Question: 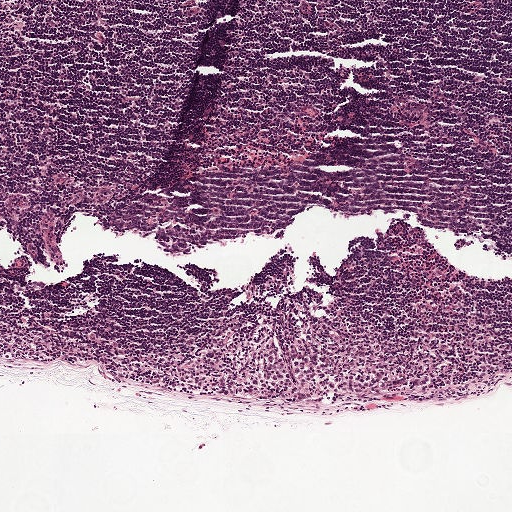
H&E-stained section of a sentinel lymph node (breast cancer), from a whole-slide image, viewed at about 5×: the field is about 1 mm across.
Roughly what share of this field is metastatic tumour?

Choices:
 (A) about 25% to 45%
 (B) about 5% or less
 (C) about 10% to 20%
 (D) about 50% or more
 (E) none: no tumour is outlined

Answer: (B) about 5% or less
About 5% of the field is tumour.
Tumour region outline (a closed clockwise path, crop pixels): (277, 320), (304, 335), (350, 328), (391, 342), (420, 383), (416, 397), (387, 407), (222, 400), (162, 386), (141, 368), (141, 354), (227, 324).